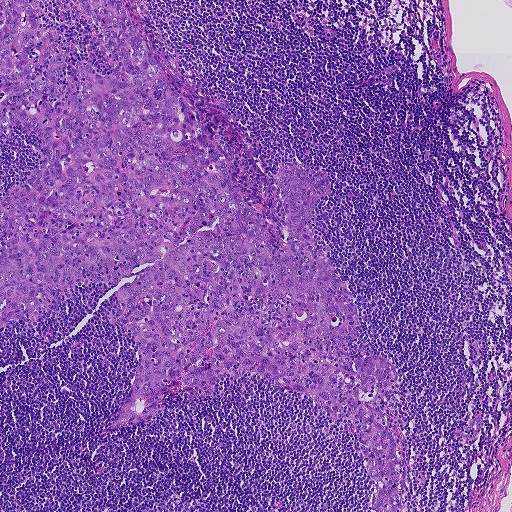
A 0.93-mm field of an H&E-stained sentinel lymph node from a breast-cancer patient (whole-slide image), shown at about 5×.
Question: Show where the tumour is in this image.
Answer: Metastatic tumour outline, simplified to 23 points and listed clockwise in crop pixels (x, y): (0, 0), (123, 0), (273, 180), (278, 161), (326, 170), (314, 229), (360, 329), (340, 353), (397, 366), (402, 511), (370, 511), (352, 429), (257, 375), (169, 392), (151, 422), (100, 432), (138, 354), (107, 318), (112, 286), (0, 333), (0, 198), (42, 149), (9, 132).
About 40% of this field is tumour.